Image:
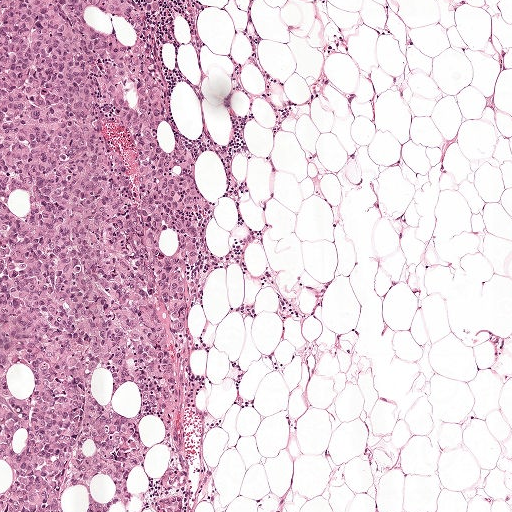
H&E-stained section of a sentinel lymph node (breast cancer), from a whole-slide image, viewed at about 5×: the field is about 1 mm across.
Question:
Does this lymph node field contain metastatic tumour?
Answer:
Yes.
Metastatic tumour outline, simplified to 9 points and listed clockwise in crop pixels (x, y): (0, 0), (172, 0), (174, 120), (229, 225), (229, 260), (199, 344), (202, 452), (188, 511), (0, 511).
About 40% of this field is tumour.